H&E-stained section of a sentinel lymph node (breast cancer), from a whole-slide image, viewed at about 2.5×: the field is about 2.0 mm across.
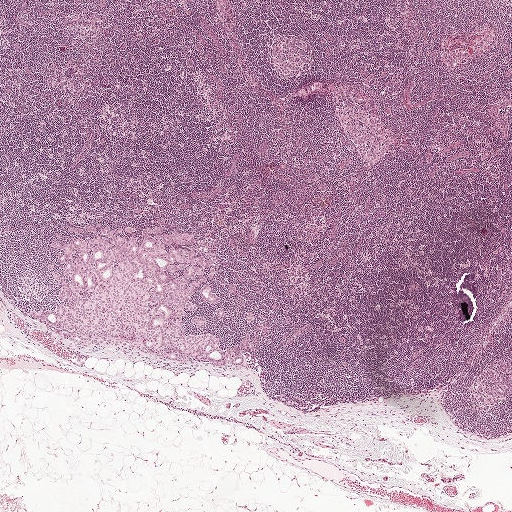
Outlines of two tumour regions, largest first (closed clockwise paths, crop pixels): region 1: (161, 226), (191, 234), (218, 273), (210, 286), (220, 304), (201, 300), (198, 286), (184, 332), (212, 333), (226, 349), (246, 330), (252, 344), (243, 366), (183, 363), (117, 345), (78, 347), (32, 314), (58, 310), (48, 268), (61, 266), (50, 245), (68, 242), (68, 227); region 2: (198, 315), (203, 316), (203, 317), (205, 319), (206, 327), (205, 329), (201, 329), (198, 328), (193, 325), (191, 323), (191, 321), (192, 317).
About 5% of the image area is annotated as tumour.